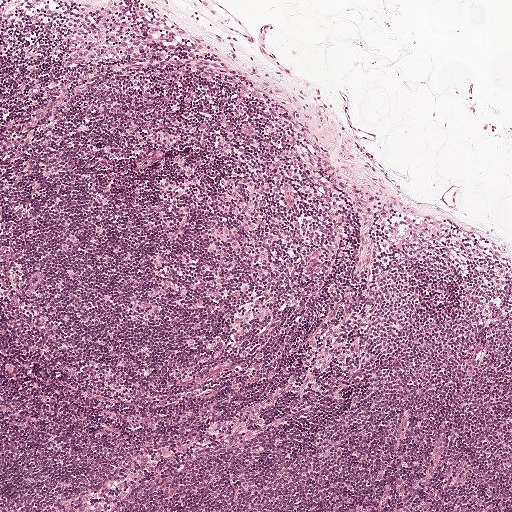
A 1-mm field of an H&E-stained sentinel lymph node from a breast-cancer patient (whole-slide image), shown at about 5×.